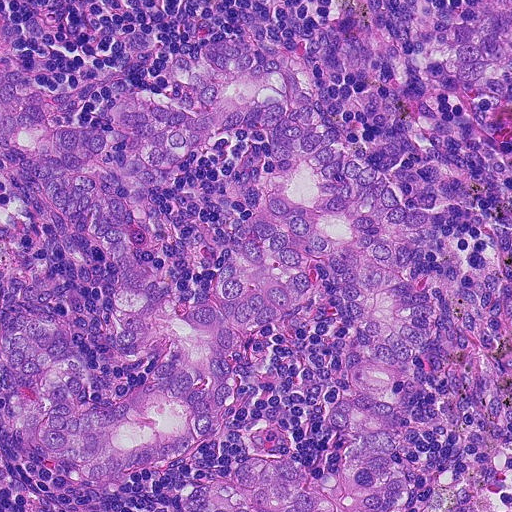
This is a crop of a whole-slide image: an H&E-stained breast-cancer sentinel lymph node section at roughly 20× magnification (the crop spans about 0.23 mm).
The outlined metastatic tumour's edge, as a closed clockwise path of 23 points: (236, 30), (296, 74), (291, 110), (431, 216), (407, 511), (180, 511), (248, 461), (340, 463), (332, 282), (234, 346), (232, 416), (176, 460), (86, 484), (26, 442), (14, 324), (58, 322), (94, 410), (167, 338), (108, 340), (108, 248), (0, 157), (0, 57), (79, 136).
The outline encloses a non-tumour hole of about 10% of the region's area.
The annotated tumour makes up about 45% of the crop.